Question: 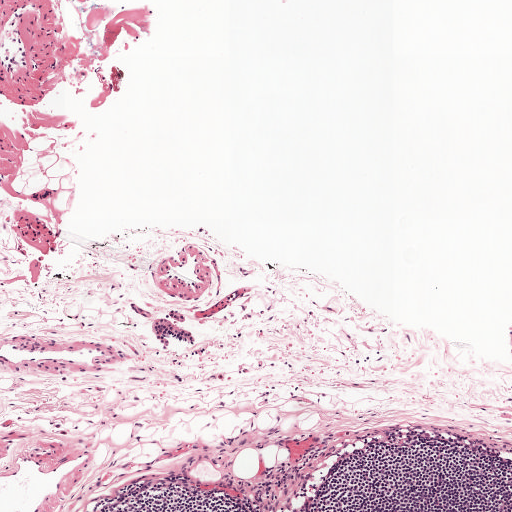
A 1-mm field of an H&E-stained sentinel lymph node from a breast-cancer patient (whole-slide image), shown at about 5×.
About how much of this crop is taken up by metastatic carcinoma?

Choices:
 (A) about 50% or more
 (B) about 25% to 45%
 (C) none: no tumour is outlined
 (D) about 5% or less
 (E) about 10% to 20%

Answer: (D) about 5% or less
Under 5% of the field is tumour.
One metastatic tumour region; its boundary, reduced to 17 corners and listed clockwise: (174, 309), (184, 313), (185, 322), (181, 325), (190, 331), (196, 339), (196, 344), (191, 345), (171, 340), (169, 350), (163, 350), (158, 341), (151, 334), (151, 324), (153, 320), (164, 318), (169, 310).